Question: 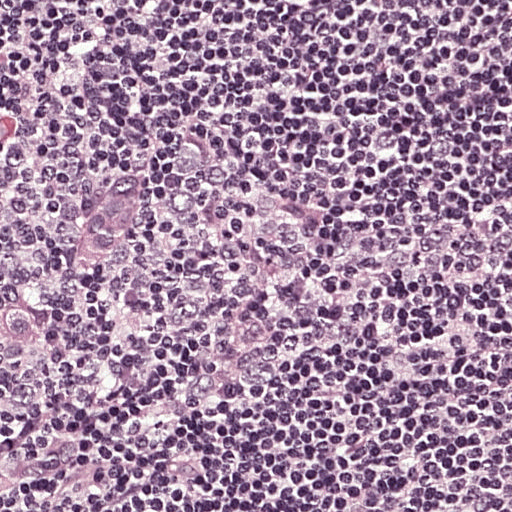
H&E-stained section of a sentinel lymph node (breast cancer), from a whole-slide image, viewed at about 20×: the field is about 0.25 mm across.
What fraction of the image area is metastatic tumour?

Choices:
 (A) about 10% to 20%
 (B) about 25% to 45%
 (C) about 50% or more
 (D) about 5% or less
 (E) none: no tumour is outlined

Answer: (D) about 5% or less
Two metastatic tumour regions, each outlined as a closed clockwise path in crop pixels (x, y), largest first: region 1: (138, 168), (146, 176), (141, 213), (116, 256), (78, 272), (71, 252), (86, 220), (115, 178); region 2: (78, 437), (82, 458), (52, 476), (0, 491), (0, 466), (31, 460), (56, 438).
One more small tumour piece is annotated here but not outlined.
About 5% of the field is tumour.
Question: 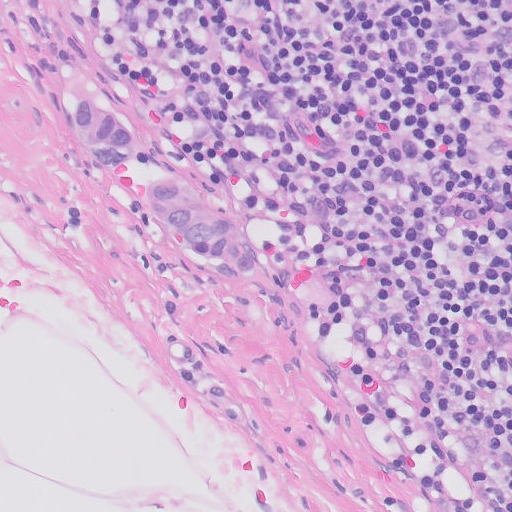
H&E-stained section of a sentinel lymph node (breast cancer), from a whole-slide image, viewed at about 20×: the field is about 0.26 mm across.
What fraction of the image area is metastatic tumour?

Choices:
 (A) none: no tumour is outlined
 (B) about 25% to 45%
 (C) about 5% or less
 (D) about 10% to 20%
 (E) about 50% or more

Answer: (C) about 5% or less
About 5% of the field is tumour.
Two metastatic tumour regions, each outlined as a closed clockwise path in crop pixels (x, y), largest first: region 1: (172, 177), (188, 187), (232, 226), (239, 238), (252, 246), (258, 260), (253, 274), (242, 282), (227, 282), (192, 256), (174, 232), (139, 204), (134, 190), (144, 178); region 2: (85, 92), (99, 104), (115, 112), (128, 122), (136, 134), (136, 148), (131, 161), (118, 168), (104, 168), (83, 150), (69, 124), (66, 109), (71, 94).
Question: 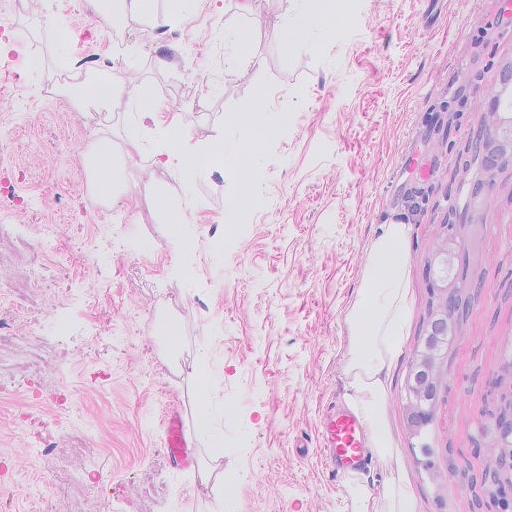
A 0.26-mm field of an H&E-stained sentinel lymph node from a breast-cancer patient (whole-slide image), shown at about 20×.
What fraction of the image area is metastatic tumour?

Choices:
 (A) about 5% or less
 (B) none: no tumour is outlined
 (C) about 25% to 45%
 (D) about 10% to 20%
 (E) about 50% or more

Answer: (A) about 5% or less
About 5% of the field is tumour.
One metastatic tumour region; its boundary, reduced to 12 corners and listed clockwise: (511, 50), (511, 159), (490, 203), (472, 312), (445, 370), (440, 435), (450, 500), (432, 509), (401, 429), (404, 364), (419, 322), (428, 238).
Question: 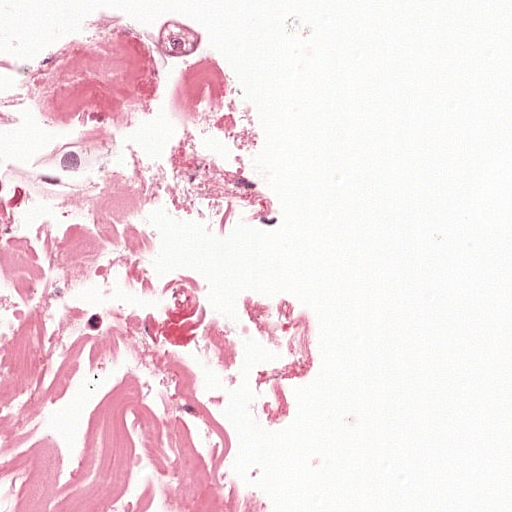
H&E-stained section of a sentinel lymph node (breast cancer), from a whole-slide image, viewed at about 20×: the field is about 0.25 mm across.
What fraction of the image area is metastatic tumour?

Choices:
 (A) about 50% or more
 (B) none: no tumour is outlined
 (C) about 25% to 45%
 (D) about 10% to 20%
 (E) about 5% or less

Answer: (E) about 5% or less
The outlined metastatic tumour's edge, as a closed clockwise path of 11 points: (71, 143), (105, 144), (109, 151), (107, 163), (100, 174), (84, 175), (60, 172), (50, 167), (27, 168), (34, 158), (58, 144).
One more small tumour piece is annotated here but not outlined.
Under 5% of the field is tumour.